Question: 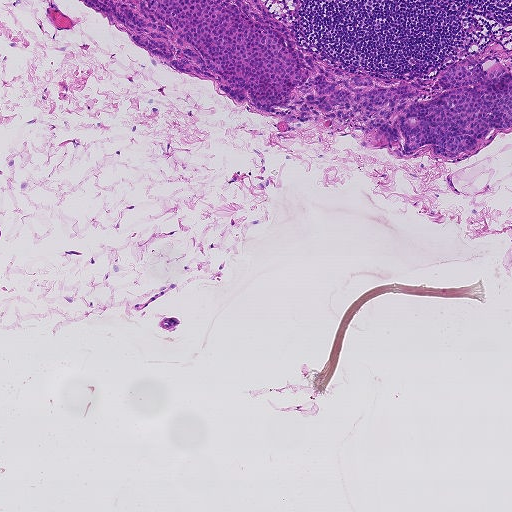
H&E-stained section of a sentinel lymph node (breast cancer), from a whole-slide image, viewed at about 5×: the field is about 0.93 mm across.
Estimate the proportion of this field that is metastatic tumour.

Choices:
 (A) about 25% to 45%
 (B) none: no tumour is outlined
 (C) about 5% or less
 (D) about 50% or more
 (E) about 10% to 20%

Answer: (E) about 10% to 20%
About 10% of the field is tumour.
The outlined metastatic tumour's edge, as a closed clockwise path of 22 points: (79, 0), (261, 0), (299, 44), (325, 62), (385, 80), (424, 82), (449, 65), (487, 56), (511, 69), (511, 128), (495, 130), (494, 140), (449, 161), (430, 144), (402, 154), (360, 122), (289, 121), (250, 110), (248, 100), (237, 106), (208, 79), (151, 59).